Question: 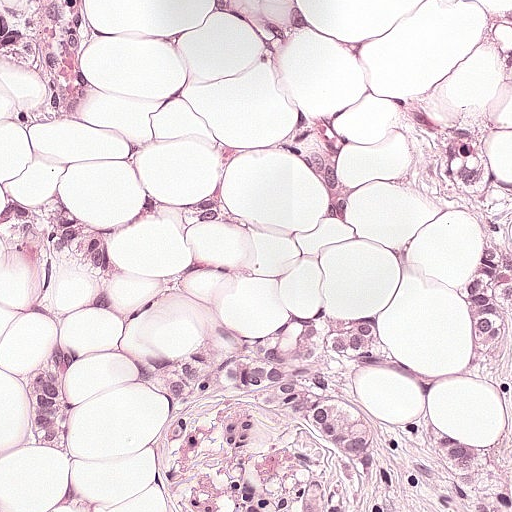
This is a crop of a whole-slide image: an H&E-stained breast-cancer sentinel lymph node section at roughly 20× magnification (the crop spans about 0.25 mm).
What fraction of the image area is metastatic tumour?

Choices:
 (A) about 5% or less
 (B) none: no tumour is outlined
 (C) about 10% to 20%
 (D) about 50% or more
 (E) about 25% to 45%

Answer: (E) about 25% to 45%
About 40% of the field is tumour.
Boundaries of five metastatic tumour regions, simplified and listed clockwise, largest first: region 1: (481, 0), (511, 0), (511, 100), (489, 144), (511, 190), (511, 511), (168, 511), (139, 364), (168, 361), (208, 326), (368, 311), (432, 400), (361, 386), (364, 412), (416, 436), (489, 438), (454, 324), (440, 200), (396, 174), (416, 135), (461, 130), (474, 105), (461, 20); region 2: (0, 0), (86, 0), (89, 36), (73, 68), (77, 64), (78, 75), (91, 95), (85, 114), (77, 114), (68, 104), (57, 104), (48, 107), (44, 117), (24, 88), (4, 80), (0, 68); region 3: (53, 183), (72, 214), (92, 221), (112, 236), (120, 256), (120, 270), (124, 274), (108, 278), (96, 272), (40, 264), (0, 253), (2, 212), (18, 200), (36, 200), (48, 192); region 4: (56, 342), (77, 346), (84, 350), (84, 364), (70, 386), (72, 420), (74, 422), (77, 452), (64, 454), (42, 469), (26, 464), (26, 456), (31, 444), (31, 420), (27, 396), (18, 372), (42, 360); region 5: (0, 485), (4, 488), (11, 490), (20, 500), (26, 511), (0, 511).
Question: 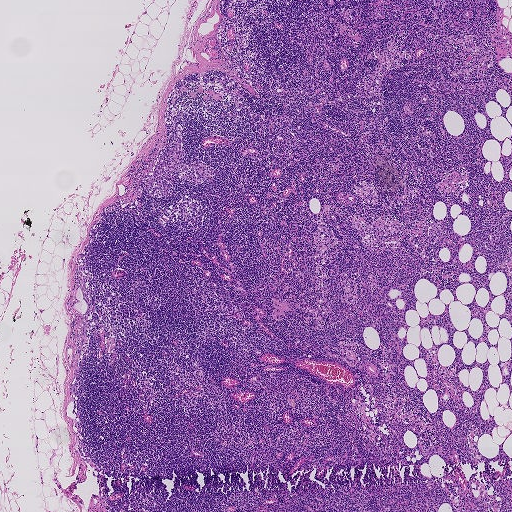
Lymph node section stained with H&E, from a whole-slide image of a breast-cancer sentinel node. Magnification about 2.5×, about 1.9 mm across the frame.
What fraction of the image area is metastatic tumour?

Choices:
 (A) about 25% to 45%
 (B) none: no tumour is outlined
 (C) about 10% to 20%
 (D) about 5% or less
 (E) about 50% or more

Answer: (D) about 5% or less
Under 5% of the field is tumour.
The outlined metastatic tumour's edge, as a closed clockwise path of 38 points: (178, 123), (182, 129), (181, 135), (185, 154), (183, 162), (186, 165), (194, 160), (201, 160), (214, 167), (215, 174), (210, 177), (209, 180), (206, 178), (197, 185), (185, 179), (184, 184), (179, 184), (180, 179), (176, 177), (173, 180), (175, 186), (168, 197), (163, 196), (150, 196), (146, 191), (146, 182), (152, 177), (154, 166), (158, 160), (156, 157), (159, 157), (162, 152), (166, 157), (168, 156), (169, 146), (174, 148), (175, 146), (172, 144).
Question: 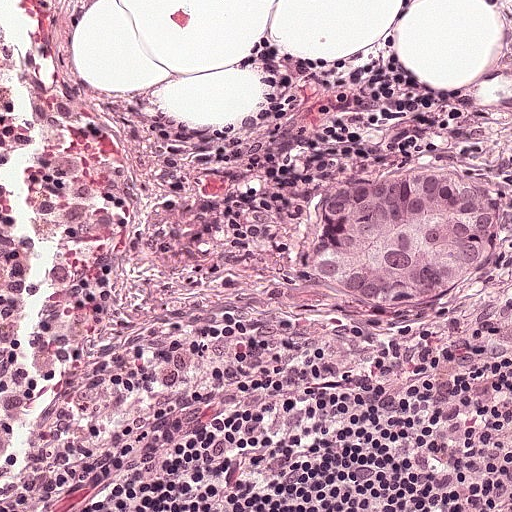
A 0.25-mm field of an H&E-stained sentinel lymph node from a breast-cancer patient (whole-slide image), shown at about 20×.
What fraction of the image area is metastatic tumour?

Choices:
 (A) about 10% to 20%
 (B) none: no tumour is outlined
 (C) about 5% or less
 (D) about 25% to 45%
 (E) about 50% or more

Answer: (A) about 10% to 20%
About 10% of the field is tumour.
One metastatic tumour region; its boundary, reduced to 12 corners and listed clockwise: (408, 176), (435, 176), (492, 194), (505, 213), (500, 268), (492, 281), (404, 326), (326, 320), (301, 310), (282, 289), (279, 264), (328, 178).
Question: 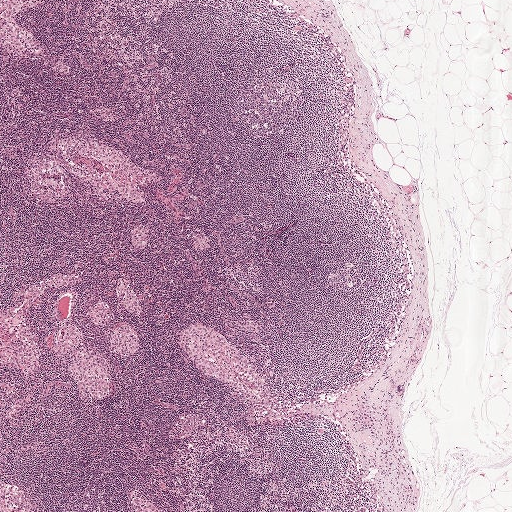
H&E-stained section of a sentinel lymph node (breast cancer), from a whole-slide image, viewed at about 2.5×: the field is about 2.0 mm across.
What fraction of the image area is metastatic tumour?

Choices:
 (A) about 25% to 45%
 (B) about 50% or more
 (C) about 10% to 20%
 (D) about 5% or less
 (E) none: no tumour is outlined

Answer: (D) about 5% or less
Under 5% of the field is tumour.
Metastatic tumour outline, simplified to 24 points and listed clockwise in crop pixels (x, y): (360, 404), (372, 409), (381, 423), (393, 425), (398, 429), (401, 438), (401, 451), (409, 462), (411, 480), (416, 495), (413, 507), (406, 507), (405, 511), (391, 511), (385, 498), (376, 488), (377, 471), (369, 459), (374, 452), (371, 447), (374, 440), (363, 432), (349, 428), (351, 413).